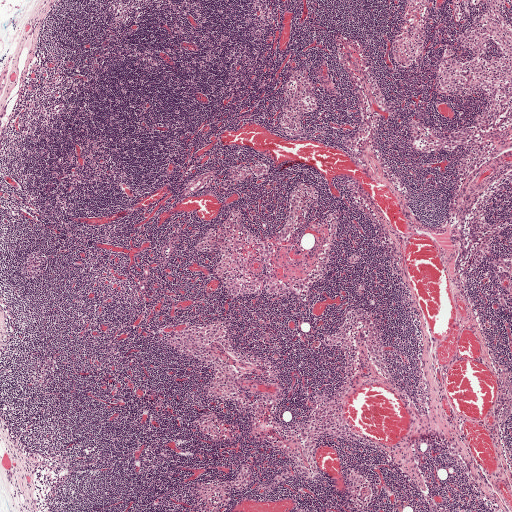
This is a crop of a whole-slide image: an H&E-stained breast-cancer sentinel lymph node section at roughly 2.5× magnification (the crop spans about 2.0 mm).